Question: 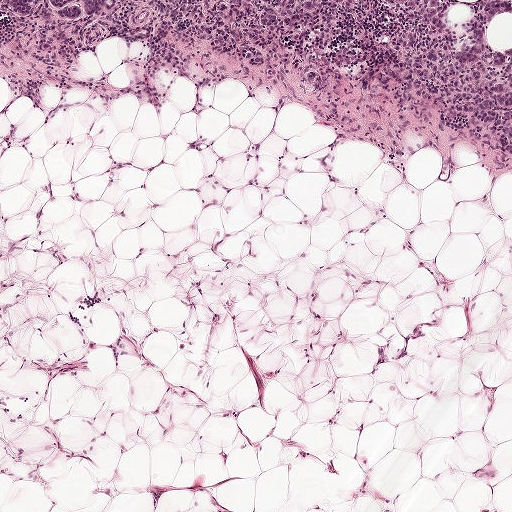
A 1-mm field of an H&E-stained sentinel lymph node from a breast-cancer patient (whole-slide image), shown at about 5×.
About how much of this crop is taken up by metastatic carcinoma?

Choices:
 (A) about 50% or more
 (B) about 5% or less
 (C) none: no tumour is outlined
 (D) about 10% to 20%
 (E) about 25% to 45%

Answer: (D) about 10% to 20%
About 15% of the field is tumour.
The outlined metastatic tumour's edge, as a closed clockwise path of 16 points: (0, 0), (511, 0), (511, 15), (494, 19), (488, 42), (498, 53), (511, 49), (511, 158), (372, 102), (318, 70), (286, 84), (209, 54), (132, 6), (77, 31), (45, 20), (0, 20).